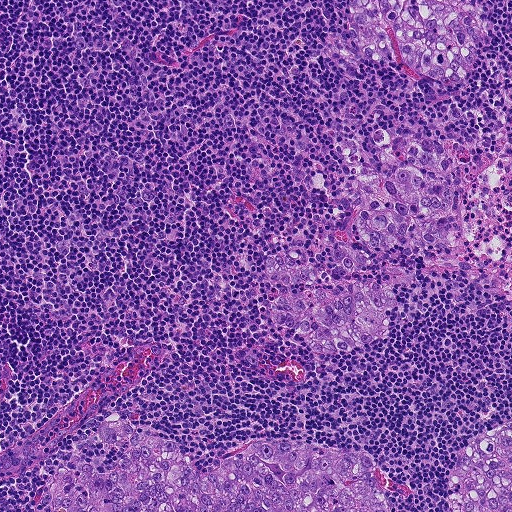
Lymph node section stained with H&E, from a whole-slide image of a breast-cancer sentinel node. Magnification about 10×, about 0.46 mm across the frame.
Question: Show where the tumour is in this image.
Answer: Outlines of four tumour regions, largest first (closed clockwise paths, crop pixels): region 1: (375, 128), (508, 148), (511, 309), (452, 290), (444, 279), (460, 275), (412, 256), (387, 336), (340, 355), (315, 355), (258, 317), (278, 296), (264, 274), (273, 254), (308, 247), (335, 266), (318, 228), (349, 218), (331, 201), (357, 177), (338, 165), (343, 140), (355, 138), (382, 175); region 2: (115, 416), (174, 441), (198, 470), (266, 440), (368, 452), (391, 511), (33, 511), (48, 474); region 3: (348, 0), (476, 0), (481, 26), (480, 45), (470, 72), (455, 86), (442, 86), (407, 69), (399, 58), (380, 64), (370, 60), (351, 40), (342, 42), (338, 37), (350, 27); region 4: (511, 419), (511, 511), (453, 511), (446, 482), (450, 469), (471, 437).
Tumour covers about 25% of the frame.